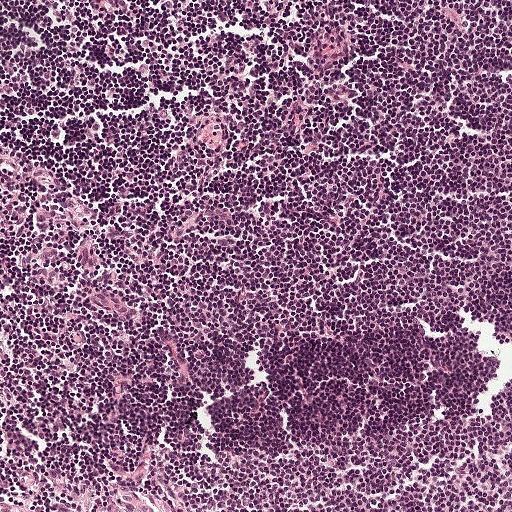
Lymph node section stained with H&E, from a whole-slide image of a breast-cancer sentinel node. Magnification about 10×, about 0.5 mm across the frame.